Question: 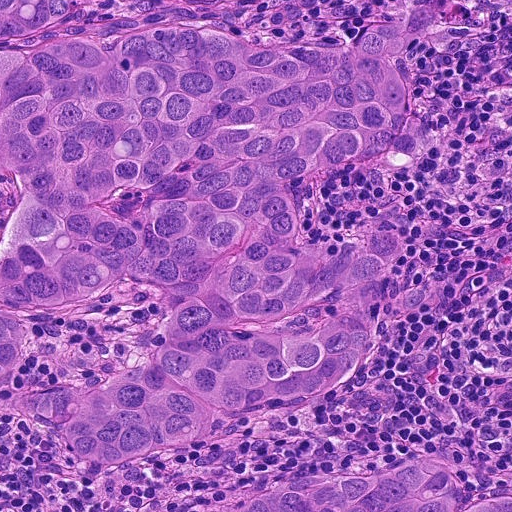
Lymph node section stained with H&E, from a whole-slide image of a breast-cancer sentinel node. Magnification about 20×, about 0.23 mm across the frame.
About how much of this crop is taken up by metastatic carcinoma?

Choices:
 (A) about 5% or less
 (B) about 10% to 20%
 (C) none: no tumour is outlined
 (D) about 50% or more
 (E) about 25% to 45%

Answer: (D) about 50% or more
About 60% of the field is tumour.
Boundaries of two metastatic tumour regions, simplified and listed clockwise, largest first: region 1: (0, 0), (99, 0), (36, 36), (186, 19), (326, 48), (463, 0), (398, 63), (384, 154), (300, 186), (298, 240), (366, 247), (391, 216), (382, 294), (433, 279), (344, 395), (74, 473), (13, 406), (158, 354), (166, 314), (160, 286), (117, 279), (23, 310), (32, 366), (0, 399); region 2: (444, 450), (476, 483), (480, 494), (511, 490), (511, 511), (194, 511), (218, 499), (353, 462).